Question: 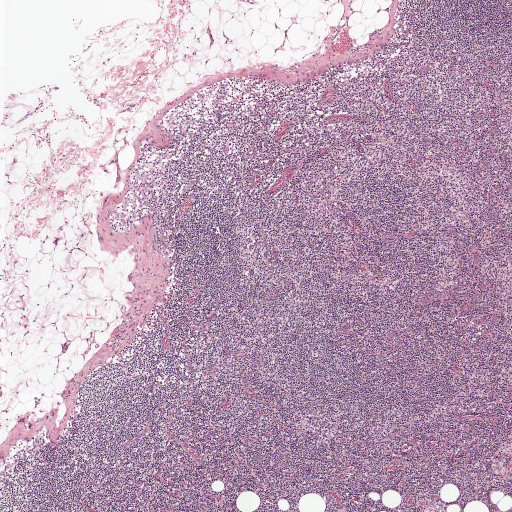
About what magnification does this crop show?

Choices:
 (A) about 40×
 (B) about 20×
 (C) about 2.5×
 (D) about 5×
 (E) about 10×

Answer: (C) about 2.5×
H&E-stained section of a sentinel lymph node (breast cancer), from a whole-slide image, viewed at about 2.5×: the field is about 2.0 mm across.
One metastatic tumour region; its boundary, reduced to 6 corners and listed clockwise: (132, 103), (137, 104), (135, 109), (127, 112), (120, 113), (120, 111).
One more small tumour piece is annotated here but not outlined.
Under 5% of the image area is annotated as tumour.